Question: 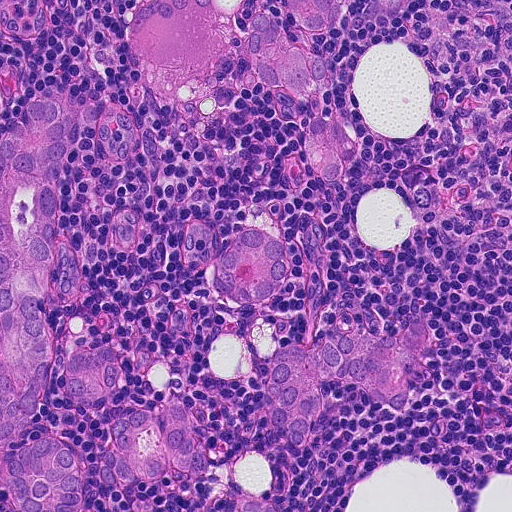
About what magnification does this crop show?

Choices:
 (A) about 20×
 (B) about 40×
 (C) about 10×
 (D) about 5×
 (E) about 2.5×

Answer: (A) about 20×
A 0.23-mm field of an H&E-stained sentinel lymph node from a breast-cancer patient (whole-slide image), shown at about 20×.
Boundaries of five metastatic tumour regions, simplified and listed clockwise, largest first: region 1: (58, 84), (75, 100), (70, 279), (43, 320), (56, 368), (119, 348), (124, 388), (88, 406), (55, 383), (28, 442), (51, 436), (101, 462), (116, 422), (172, 398), (201, 430), (209, 471), (108, 480), (82, 511), (22, 511), (0, 442), (0, 149), (39, 88); region 2: (402, 318), (421, 319), (431, 337), (404, 414), (337, 381), (320, 390), (321, 432), (306, 445), (284, 444), (268, 431), (260, 412), (260, 390), (264, 368), (275, 351), (343, 331), (384, 330); region 3: (254, 0), (347, 0), (352, 8), (346, 28), (326, 35), (306, 30), (280, 8), (292, 26), (325, 54), (332, 74), (320, 116), (351, 141), (354, 162), (342, 178), (320, 179), (304, 166), (302, 124), (294, 106), (279, 92), (260, 86), (248, 68), (245, 27); region 4: (256, 228), (275, 236), (284, 254), (284, 274), (274, 293), (257, 305), (236, 304), (218, 292), (211, 272), (215, 251), (228, 234), (236, 229); region 5: (236, 494), (256, 494), (274, 506), (276, 511), (225, 511), (225, 510).
About 25% of this field is tumour.
Question: 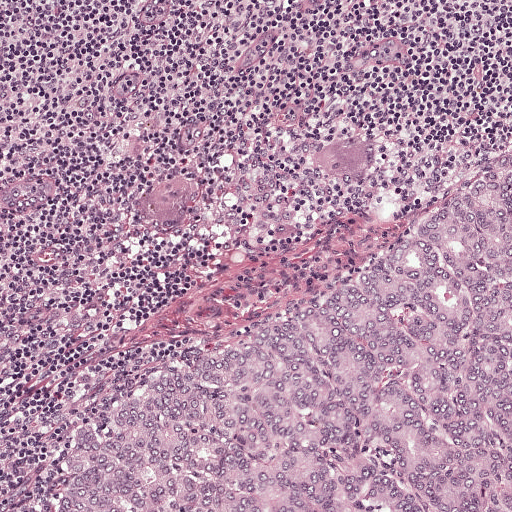
About what magnification does this crop show?

Choices:
 (A) about 5×
 (B) about 20×
 (C) about 2.5×
 (D) about 40×
 (E) about 10×

Answer: (E) about 10×
This is a crop of a whole-slide image: an H&E-stained breast-cancer sentinel lymph node section at roughly 10× magnification (the crop spans about 0.5 mm).
Tumour region outline (a closed clockwise path, crop pixels): (511, 146), (511, 511), (0, 511), (0, 475), (86, 430), (155, 370), (333, 287), (458, 170).
About 40% of the image area is annotated as tumour.
Question: 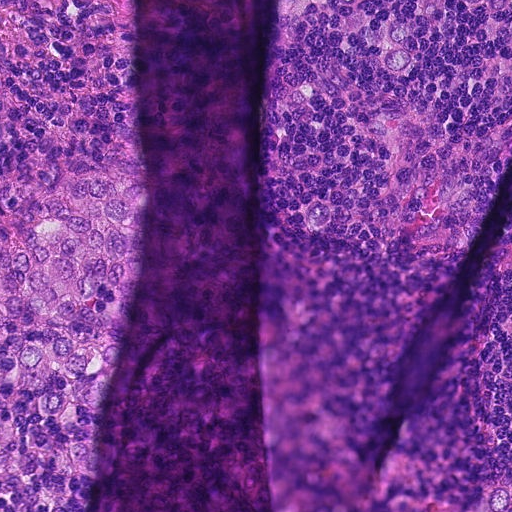
About what magnification does this crop show?

Choices:
 (A) about 2.5×
 (B) about 10×
 (C) about 5×
 (D) about 40×
 (E) about 20×

Answer: (E) about 20×
A 0.23-mm field of an H&E-stained sentinel lymph node from a breast-cancer patient (whole-slide image), shown at about 20×.
This field holds annotated metastatic tumour.
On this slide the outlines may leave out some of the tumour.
Outlines of two tumour regions, largest first (closed clockwise paths, crop pixels): region 1: (279, 0), (511, 0), (511, 511), (481, 511), (475, 396), (442, 318), (370, 262), (288, 233), (257, 207); region 2: (0, 0), (119, 0), (142, 45), (147, 226), (81, 511), (0, 511).
About 55% of the image area is annotated as tumour.
Question: 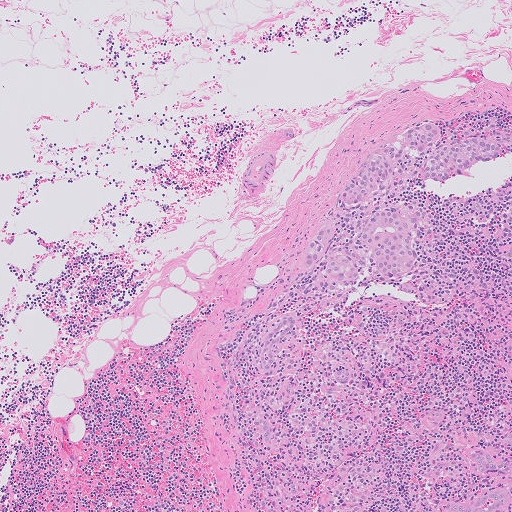
About what magnification does this crop show?

Choices:
 (A) about 20×
 (B) about 5×
 (C) about 40×
 (D) about 2.5×
 (E) about 10×

Answer: (B) about 5×
Lymph node section stained with H&E, from a whole-slide image of a breast-cancer sentinel node. Magnification about 5×, about 1.0 mm across the frame.
Outlines of two tumour regions, largest first (closed clockwise paths, crop pixels): region 1: (402, 201), (424, 210), (430, 225), (420, 246), (422, 252), (417, 266), (399, 278), (314, 295), (310, 290), (314, 276), (293, 268), (295, 254), (310, 234), (325, 224), (332, 224), (337, 229), (334, 245), (342, 243), (366, 216); region 2: (432, 121), (441, 130), (440, 137), (445, 142), (452, 142), (462, 131), (469, 130), (475, 135), (505, 138), (507, 152), (502, 158), (474, 166), (439, 182), (423, 181), (418, 176), (423, 154), (402, 176), (363, 202), (342, 203), (341, 188), (360, 164), (381, 142), (417, 122).
About 5% of this field is tumour.